H&E-stained section of a sentinel lymph node (breast cancer), from a whole-slide image, viewed at about 10×: the field is about 0.5 mm across.
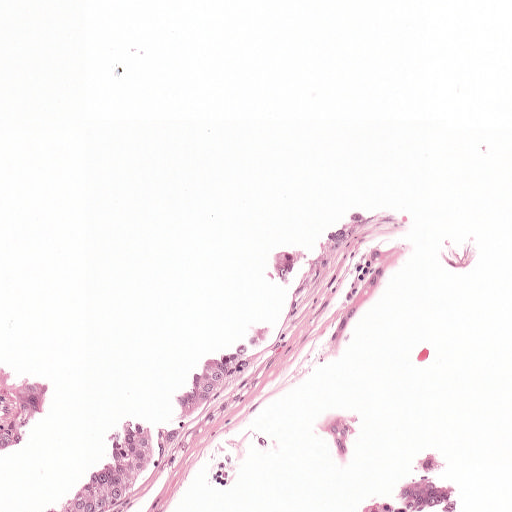
Five metastatic tumour regions, each outlined as a closed clockwise path in crop pixels (x, y), largest first: region 1: (276, 320), (276, 348), (236, 389), (177, 431), (153, 458), (136, 489), (108, 511), (26, 511), (73, 488), (100, 434), (131, 414), (163, 424), (170, 402), (192, 374), (252, 327); region 2: (362, 412), (368, 427), (360, 452), (374, 493), (420, 449), (445, 461), (465, 504), (476, 511), (352, 511), (348, 482), (340, 459), (322, 442), (322, 418); region 3: (0, 360), (42, 366), (59, 386), (44, 428), (15, 457), (0, 453); region 4: (336, 226), (349, 234), (294, 284), (268, 284), (269, 256); region 5: (378, 206), (369, 226), (348, 220), (358, 207).
About 10% of the image area is annotated as tumour.